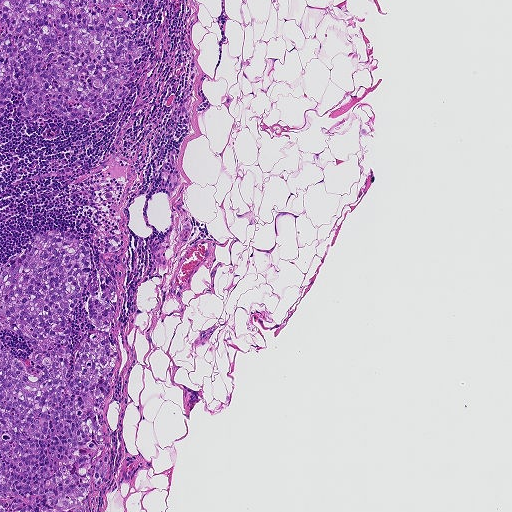
This is a crop of a whole-slide image: an H&E-stained breast-cancer sentinel lymph node section at roughly 5× magnification (the crop spans about 0.93 mm).
Three metastatic tumour regions, each outlined as a closed clockwise path in crop pixels (x, y), largest first: region 1: (45, 231), (82, 243), (88, 283), (106, 277), (72, 315), (68, 374), (79, 338), (98, 329), (87, 300), (100, 294), (106, 285), (118, 292), (103, 332), (118, 355), (95, 407), (102, 441), (85, 511), (0, 511), (0, 342), (15, 357), (32, 350), (0, 328), (0, 262); region 2: (0, 0), (147, 0), (139, 11), (135, 32), (128, 37), (147, 52), (133, 61), (135, 71), (124, 85), (128, 91), (125, 98), (105, 117), (92, 122), (79, 118), (65, 121), (48, 108), (23, 118), (19, 112), (23, 98), (17, 92), (3, 116); region 3: (115, 235), (121, 239), (121, 248), (114, 252), (106, 250), (109, 242).
Tumour covers about 15% of the frame.